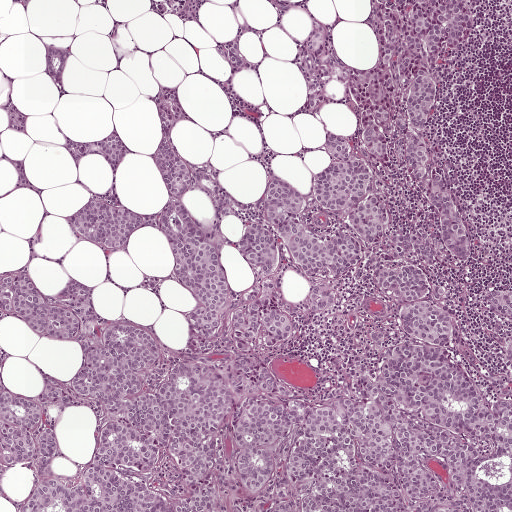
H&E-stained section of a sentinel lymph node (breast cancer), from a whole-slide image, viewed at about 5×: the field is about 1 mm across.
Outlines of the eight largest metastatic tumour regions, each a closed clockwise path in crop pixels (x, y), largest first: region 1: (399, 0), (466, 0), (429, 130), (477, 259), (411, 258), (474, 388), (509, 395), (511, 511), (0, 511), (0, 273), (94, 286), (76, 339), (140, 328), (155, 384), (258, 360), (287, 407), (329, 403), (373, 373), (365, 333), (404, 339), (369, 251), (282, 349), (200, 354), (164, 228), (120, 248), (68, 216), (167, 208), (176, 87), (209, 234), (264, 225), (281, 180), (347, 234), (311, 188), (368, 73), (389, 113), (387, 215), (437, 234), (381, 65); region 2: (314, 24), (324, 28), (337, 59), (350, 69), (352, 76), (346, 81), (333, 78), (324, 89), (324, 101), (314, 111), (307, 106), (307, 82), (300, 60), (299, 46), (306, 39); region 3: (492, 286), (511, 289), (511, 323), (486, 316), (479, 305), (479, 291); region 4: (112, 133), (121, 144), (131, 152), (113, 166), (100, 151), (93, 151), (74, 159), (67, 147), (70, 141), (84, 143), (98, 142), (100, 139); region 5: (44, 45), (69, 46), (65, 87), (60, 93), (47, 70); region 6: (511, 339), (511, 377), (496, 377), (505, 366), (495, 356), (502, 344); region 7: (12, 102), (26, 116), (24, 132), (9, 128), (10, 119), (2, 105); region 8: (3, 159), (22, 161), (26, 174), (42, 194), (21, 189), (16, 184), (19, 176), (17, 166).
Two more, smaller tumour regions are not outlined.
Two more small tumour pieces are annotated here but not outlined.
The annotated tumour makes up about 55% of the crop.